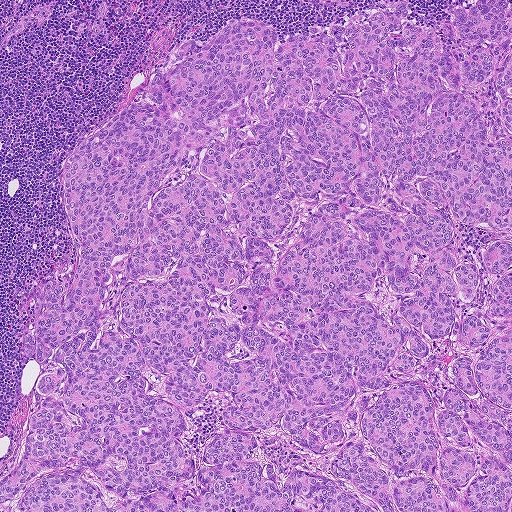
This is a crop of a whole-slide image: an H&E-stained breast-cancer sentinel lymph node section at roughly 5× magnification (the crop spans about 0.93 mm).
The outlined metastatic tumour's edge, as a closed clockwise path of 21 points: (374, 0), (408, 0), (416, 21), (438, 31), (452, 5), (468, 0), (511, 0), (511, 511), (0, 511), (0, 477), (44, 371), (22, 345), (28, 293), (72, 249), (57, 183), (69, 152), (129, 104), (158, 59), (234, 19), (291, 38), (389, 9).
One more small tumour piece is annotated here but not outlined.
Tumour covers about 85% of the frame.